Question: 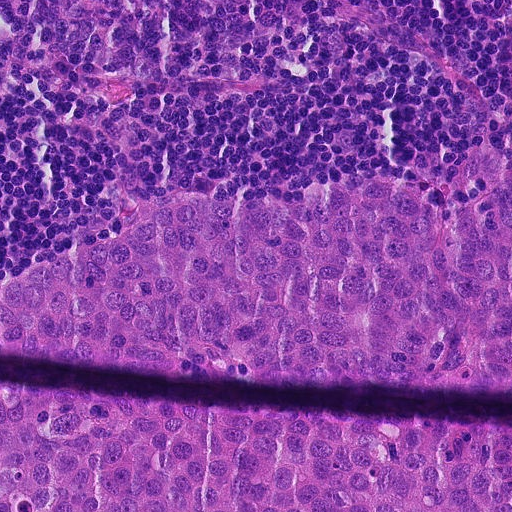
H&E-stained section of a sentinel lymph node (breast cancer), from a whole-slide image, viewed at about 20×: the field is about 0.23 mm across.
Estimate the proportion of this field that is metastatic tumour.

Choices:
 (A) none: no tumour is outlined
 (B) about 25% to 45%
 (C) about 5% or less
 (D) about 50% or more
 (E) about 10% to 20%

Answer: (D) about 50% or more
About 50% of the field is tumour.
Two metastatic tumour regions, each outlined as a closed clockwise path in crop pixels (x, y), largest first: region 1: (506, 167), (511, 383), (0, 351), (0, 281), (158, 202), (190, 192), (255, 202), (364, 176), (460, 206), (491, 196); region 2: (0, 386), (292, 428), (506, 433), (511, 511), (0, 511).